Question: 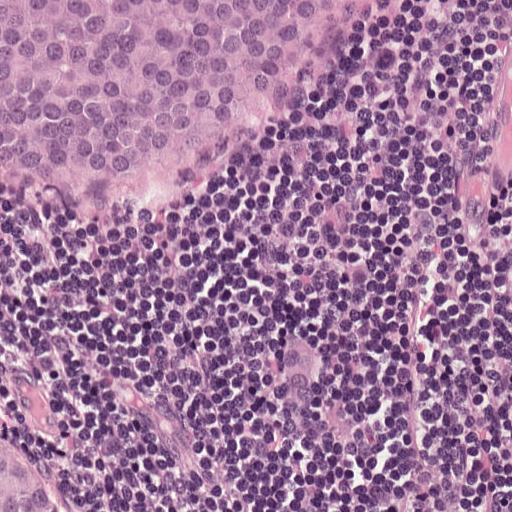
About what magnification does this crop show?

Choices:
 (A) about 10×
 (B) about 5×
 (C) about 2.5×
 (D) about 20×
 (E) about 40×

Answer: (D) about 20×
H&E-stained section of a sentinel lymph node (breast cancer), from a whole-slide image, viewed at about 20×: the field is about 0.25 mm across.
Boundaries of two metastatic tumour regions, simplified and listed clockwise, largest first: region 1: (0, 0), (394, 0), (351, 64), (138, 236), (85, 233), (0, 196); region 2: (0, 296), (77, 434), (77, 478), (104, 511), (0, 511).
About 30% of this field is tumour.